A 0.46-mm field of an H&E-stained sentinel lymph node from a breast-cancer patient (whole-slide image), shown at about 10×.
Question: 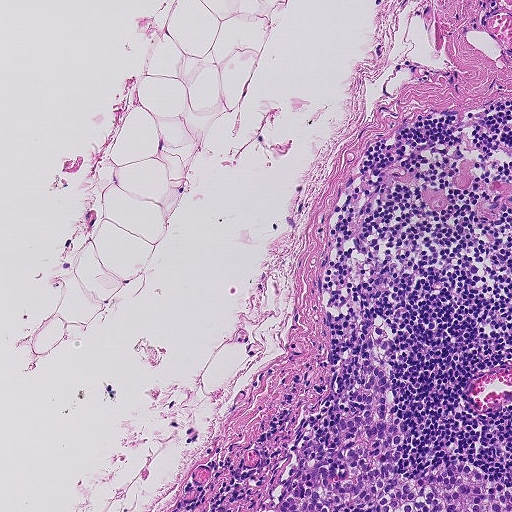
About how much of this crop is taken up by metastatic carcinoma?

Choices:
 (A) about 25% to 45%
 (B) about 10% to 20%
 (C) none: no tumour is outlined
 (D) about 50% or more
 (E) about 5% or less

Answer: (E) about 5% or less
About 5% of the field is tumour.
The outlined metastatic tumour's edge, as a closed clockwise path of 24 points: (378, 314), (393, 335), (388, 362), (405, 436), (396, 470), (410, 480), (440, 463), (466, 462), (490, 480), (511, 486), (511, 511), (276, 511), (281, 485), (296, 460), (289, 448), (300, 448), (312, 429), (328, 449), (336, 446), (338, 403), (362, 414), (364, 405), (350, 395), (370, 323).